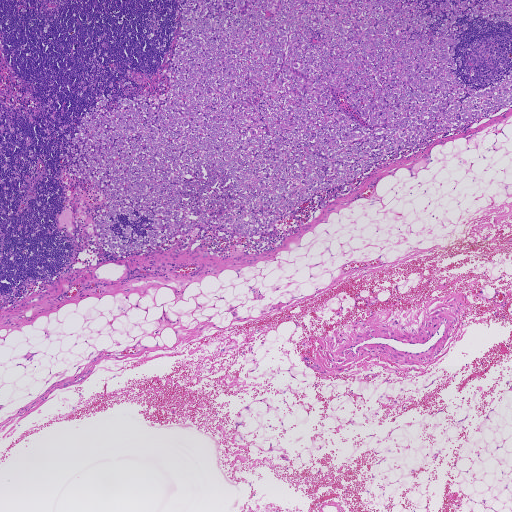
Lymph node section stained with H&E, from a whole-slide image of a breast-cancer sentinel node. Magnification about 2.5×, about 1.9 mm across the frame.
Question: Which parts of this field are metastatic tumour? Answer with the outline of each region, in pixels.
Answer: The outlined metastatic tumour's edge, as a closed clockwise path of 21 points: (511, 0), (511, 104), (384, 157), (318, 194), (323, 208), (316, 196), (252, 240), (198, 228), (146, 254), (110, 252), (95, 242), (90, 206), (105, 196), (65, 171), (64, 135), (75, 137), (100, 93), (112, 110), (126, 97), (168, 92), (179, 3).
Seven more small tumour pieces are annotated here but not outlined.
The annotated tumour makes up about 30% of the crop.